Question: 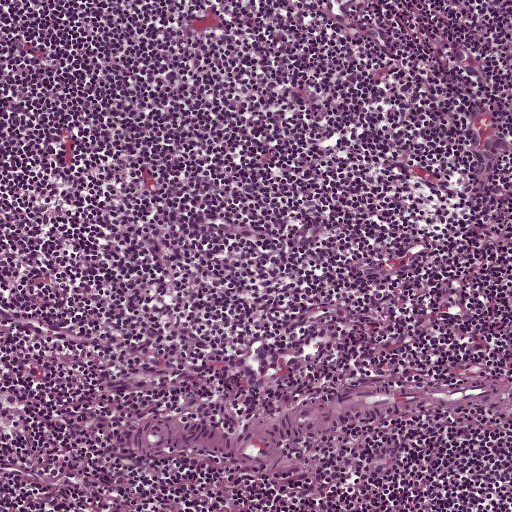
Which magnification is this H&E lymph node field most likely shown at?

Choices:
 (A) about 10×
 (B) about 40×
 (C) about 20×
 (D) about 5×
 (E) about 2.5×

Answer: (A) about 10×
This is a crop of a whole-slide image: an H&E-stained breast-cancer sentinel lymph node section at roughly 10× magnification (the crop spans about 0.5 mm).